This is a crop of a whole-slide image: an H&E-stained breast-cancer sentinel lymph node section at roughly 20× magnification (the crop spans about 0.23 mm).
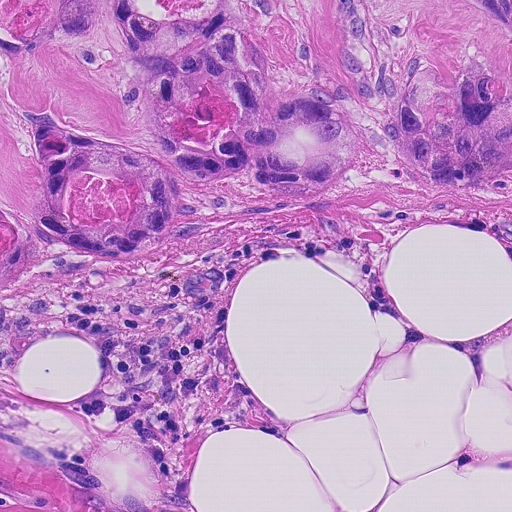
Tumour region outline (a closed clockwise path, crop pixels): (0, 0), (511, 0), (511, 186), (494, 198), (400, 178), (306, 202), (188, 182), (177, 228), (140, 260), (40, 252), (0, 291).
About 40% of the image area is annotated as tumour.